This is a crop of a whole-slide image: an H&E-stained breast-cancer sentinel lymph node section at roughly 2.5× magnification (the crop spans about 1.9 mm).
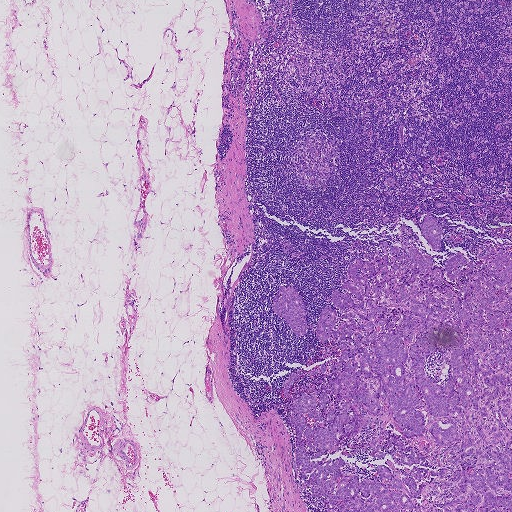
Outlines of two tumour regions, largest first (closed clockwise paths, crop pixels): region 1: (430, 213), (442, 230), (437, 264), (511, 242), (511, 511), (327, 511), (294, 468), (283, 387), (299, 366), (339, 360), (339, 343), (322, 343), (320, 313), (339, 309), (331, 292), (350, 279), (351, 261), (384, 241), (387, 251), (399, 247), (404, 235), (427, 254), (418, 235); region 2: (290, 285), (294, 288), (301, 297), (307, 330), (307, 334), (299, 337), (293, 332), (283, 318), (273, 311), (272, 299), (278, 287), (282, 286), (286, 288).
The annotated tumour makes up about 20% of the crop.